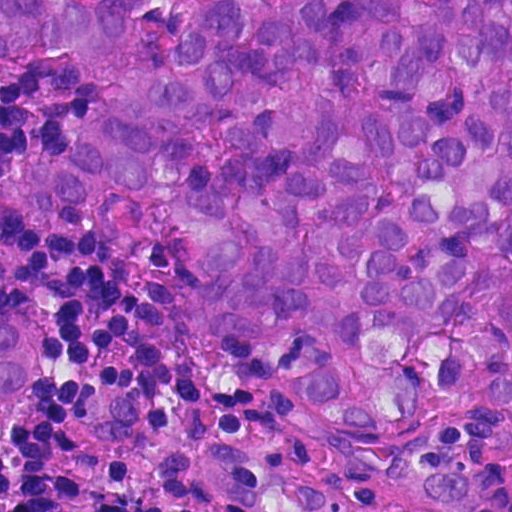
H&E-stained section of a sentinel lymph node (breast cancer), from a whole-slide image, viewed at about 40×: the field is about 0.12 mm across.
Outlines of two tumour regions, largest first (closed clockwise paths, crop pixels): region 1: (0, 0), (511, 0), (511, 415), (446, 413), (444, 448), (491, 502), (480, 511), (426, 511), (380, 461), (401, 437), (366, 438), (298, 409), (218, 335), (204, 263), (90, 230), (49, 234), (18, 215), (7, 180), (32, 154), (66, 145), (114, 90), (67, 57), (0, 58); region 2: (192, 439), (228, 440), (294, 479), (329, 493), (360, 511), (242, 511), (221, 502), (198, 475).
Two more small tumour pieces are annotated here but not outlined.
About 70% of this field is tumour.